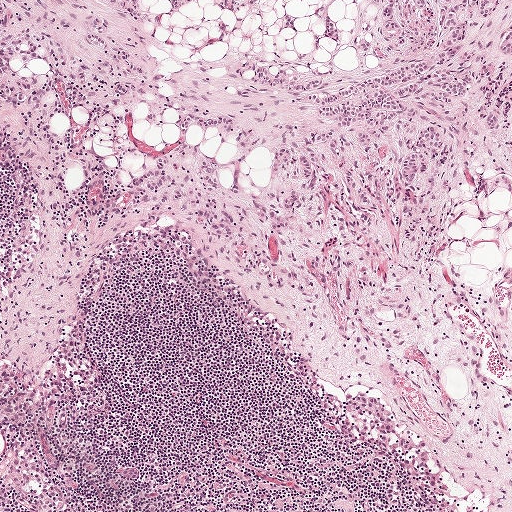
This is a crop of a whole-slide image: an H&E-stained breast-cancer sentinel lymph node section at roughly 5× magnification (the crop spans about 1 mm).
Metastatic tumour outline, simplified to 11 points and listed clockwise in crop pixels (x, y): (0, 0), (511, 0), (511, 183), (327, 288), (253, 284), (170, 229), (140, 233), (79, 267), (62, 252), (32, 155), (0, 110).
Tumour covers about 45% of the frame.